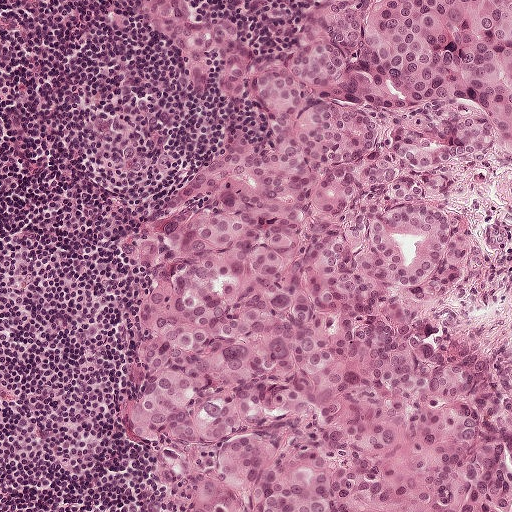
A 0.5-mm field of an H&E-stained sentinel lymph node from a breast-cancer patient (whole-slide image), shown at about 10×.
Question: Is any metastatic breast cancer visible in this crop?
Answer: Yes.
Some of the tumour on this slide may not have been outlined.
Metastatic tumour outline, simplified to 20 points and listed clockwise in crop pixels (x, y): (180, 0), (210, 25), (242, 29), (263, 60), (284, 64), (296, 58), (302, 1), (511, 0), (511, 511), (195, 511), (120, 430), (151, 282), (128, 242), (170, 214), (196, 162), (268, 133), (266, 103), (198, 88), (142, 22), (141, 4).
About 65% of the image area is annotated as tumour.